Question: 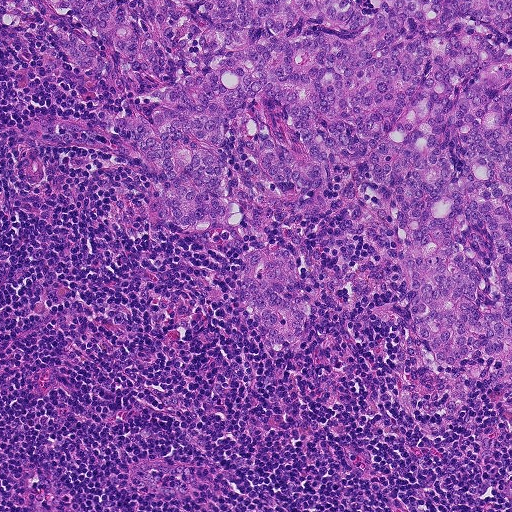
H&E-stained section of a sentinel lymph node (breast cancer), from a whole-slide image, viewed at about 10×: the field is about 0.46 mm across.
About how much of this crop is taken up by metastatic carcinoma?

Choices:
 (A) about 10% to 20%
 (B) about 50% or more
 (C) none: no tumour is outlined
 (D) about 5% or less
 (E) about 25% to 45%

Answer: (E) about 25% to 45%
About 45% of the field is tumour.
The outlined metastatic tumour's edge, as a closed clockwise path of 20 points: (0, 0), (511, 0), (511, 391), (471, 394), (390, 322), (338, 313), (301, 254), (307, 323), (266, 351), (236, 272), (260, 248), (293, 254), (291, 236), (164, 224), (95, 113), (151, 122), (169, 108), (158, 90), (123, 94), (45, 28).